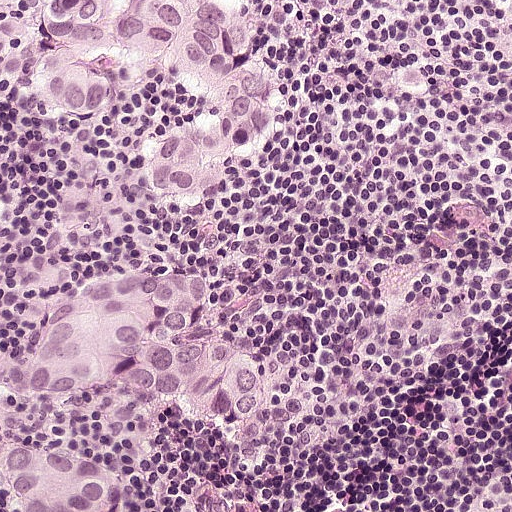
Lymph node section stained with H&E, from a whole-slide image of a breast-cancer sentinel node. Magnification about 20×, about 0.25 mm across the frame.
Outlines of three tumour regions, largest first (closed clockwise paths, crop pixels): region 1: (34, 1), (236, 4), (281, 85), (272, 142), (216, 180), (166, 201), (138, 174), (159, 136), (198, 108), (194, 85), (145, 65), (89, 124), (53, 120), (32, 102), (22, 76), (22, 58), (32, 44); region 2: (167, 270), (206, 274), (209, 334), (246, 348), (262, 371), (254, 414), (230, 428), (208, 428), (184, 410), (118, 385), (80, 402), (36, 398), (30, 392), (28, 360), (40, 328), (102, 280); region 3: (0, 436), (88, 457), (109, 466), (119, 476), (119, 511), (14, 511), (0, 479).
About 25% of the image area is annotated as tumour.